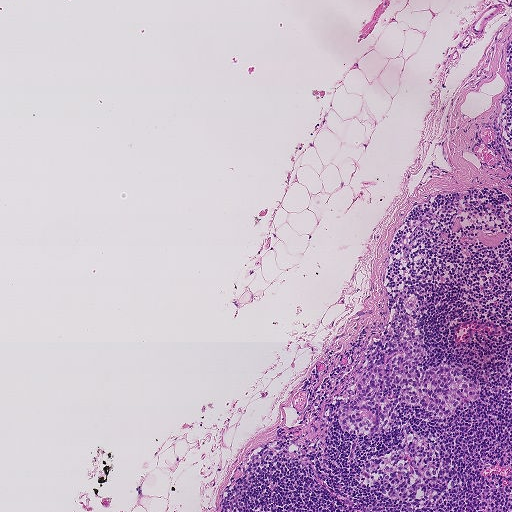
A 0.93-mm field of an H&E-stained sentinel lymph node from a breast-cancer patient (whole-slide image), shown at about 5×.
One metastatic tumour region; its boundary, reduced to 24 corners and listed clockwise: (407, 314), (426, 333), (422, 343), (434, 348), (418, 365), (423, 370), (444, 363), (460, 367), (481, 387), (479, 398), (473, 407), (458, 405), (439, 419), (420, 406), (400, 402), (390, 430), (371, 437), (343, 432), (337, 412), (341, 401), (351, 402), (361, 376), (399, 352), (388, 342).
About 5% of the image area is annotated as tumour.